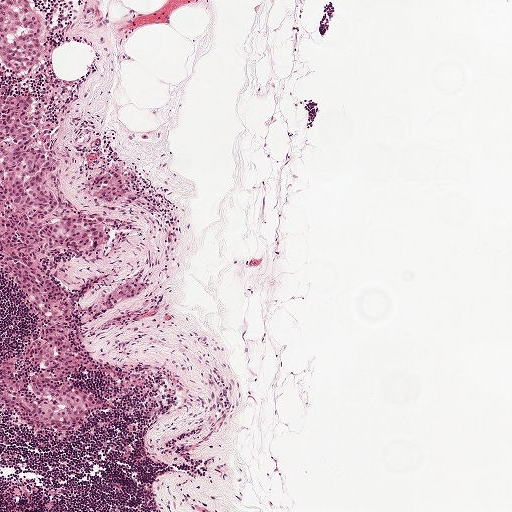
Lymph node section stained with H&E, from a whole-slide image of a breast-cancer sentinel node. Magnification about 5×, about 1 mm across the frame.
Question: Show where the tumour is in this image.
Answer: Four metastatic tumour regions, each outlined as a closed clockwise path in crop pixels (x, y), largest first: region 1: (0, 93), (8, 93), (25, 102), (60, 160), (52, 182), (62, 202), (106, 232), (106, 242), (94, 248), (70, 245), (49, 253), (49, 269), (67, 300), (82, 356), (70, 381), (99, 403), (89, 424), (49, 436), (0, 409), (0, 365), (23, 353), (36, 335), (24, 294), (1, 271); region 2: (0, 0), (21, 0), (33, 5), (46, 31), (46, 38), (36, 68), (28, 73), (14, 74), (8, 73), (0, 62); region 3: (112, 166), (119, 170), (130, 183), (130, 190), (126, 196), (103, 204), (92, 198), (89, 187), (94, 176); region 4: (140, 273), (147, 287), (119, 309), (104, 310), (101, 303), (105, 293), (125, 279).
Tumour covers about 10% of the frame.